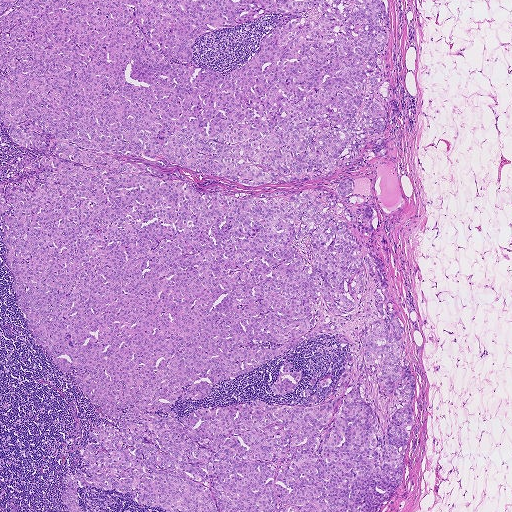
Lymph node section stained with H&E, from a whole-slide image of a breast-cancer sentinel node. Magnification about 2.5×, about 1.9 mm across the frame.
Question: Which parts of this field are metastatic tumour? Answer with the outline of each region, in pixels.
Answer: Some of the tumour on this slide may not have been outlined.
Metastatic tumour outline, simplified to 23 points and listed clockwise in crop pixels (x, y): (0, 0), (387, 0), (392, 94), (359, 157), (256, 186), (156, 167), (241, 199), (350, 179), (373, 209), (415, 422), (380, 511), (83, 485), (68, 511), (64, 476), (107, 453), (89, 434), (120, 428), (16, 301), (0, 191), (54, 171), (23, 158), (70, 161), (11, 141).
The outline encloses two non-tumour holes totalling about 5% of the region's area.
About 65% of the image area is annotated as tumour.